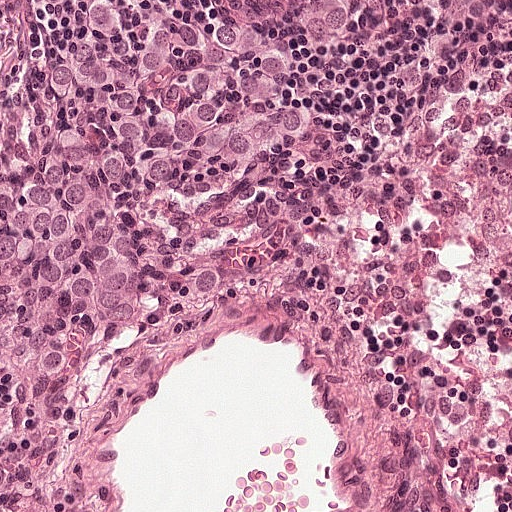
This is a crop of a whole-slide image: an H&E-stained breast-cancer sentinel lymph node section at roughly 20× magnification (the crop spans about 0.25 mm).
Outlines of two tumour regions, largest first (closed clockwise paths, crop pixels): region 1: (96, 0), (228, 0), (299, 84), (309, 131), (215, 168), (121, 345), (71, 395), (2, 414), (0, 62), (70, 32); region 2: (288, 0), (380, 0), (372, 25), (363, 36), (334, 44), (321, 44), (300, 39), (288, 26).
About 30% of the image area is annotated as tumour.